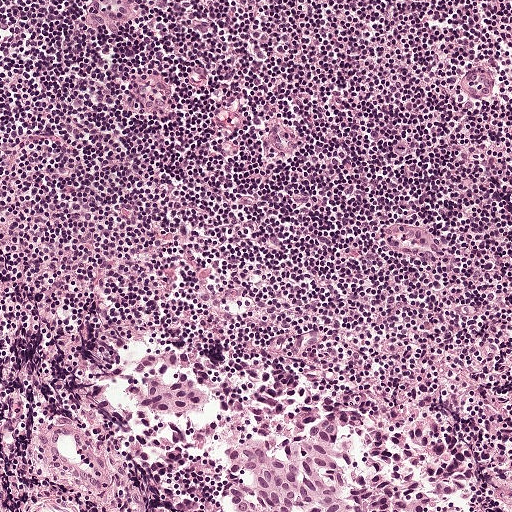
This is a crop of a whole-slide image: an H&E-stained breast-cancer sentinel lymph node section at roughly 10× magnification (the crop spans about 0.5 mm).
The outlined metastatic tumour's edge, as a closed clockwise path of 14 points: (148, 349), (214, 352), (254, 377), (314, 385), (410, 415), (460, 448), (470, 480), (459, 498), (480, 511), (231, 511), (224, 462), (155, 442), (127, 403), (121, 382).
About 15% of this field is tumour.